Question: 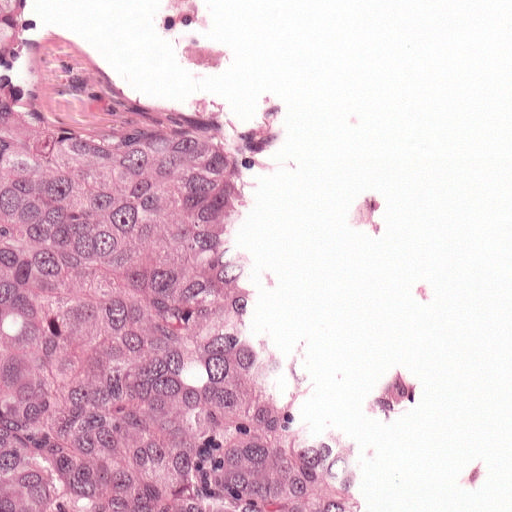
This is a crop of a whole-slide image: an H&E-stained breast-cancer sentinel lymph node section at roughly 20× magnification (the crop spans about 0.25 mm).
About how much of this crop is taken up by metastatic carcinoma?

Choices:
 (A) none: no tumour is outlined
 (B) about 25% to 45%
 (C) about 10% to 20%
 (D) about 5% or less
 (E) about 50% or more

Answer: (E) about 50% or more
About 60% of the field is tumour.
The outlined metastatic tumour's edge, as a closed clockwise path of 7 points: (0, 0), (88, 0), (286, 98), (313, 352), (368, 422), (396, 511), (0, 511).